A 1-mm field of an H&E-stained sentinel lymph node from a breast-cancer patient (whole-slide image), shown at about 5×.
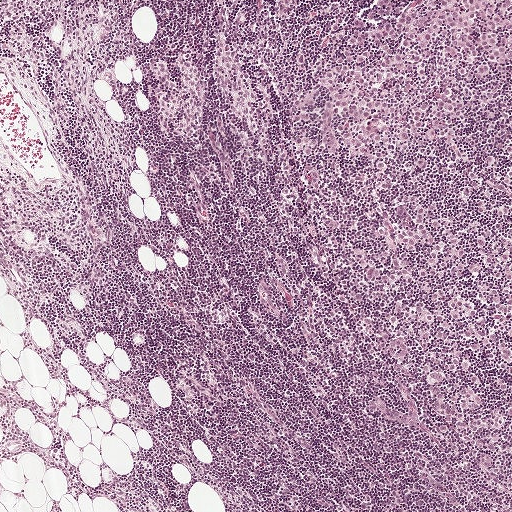
Question: Trace the edge of each tumour region in this crop, as (x, y) pixel points.
Answer: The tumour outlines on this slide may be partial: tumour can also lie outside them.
Metastatic tumour outline, simplified to 15 points and listed clockwise in crop pixels (x, y): (370, 0), (511, 0), (511, 463), (444, 451), (425, 424), (409, 351), (351, 328), (341, 291), (357, 279), (344, 250), (315, 228), (314, 175), (291, 163), (284, 102), (335, 55).
The annotated tumour makes up about 30% of the crop.